A 0.5-mm field of an H&E-stained sentinel lymph node from a breast-cancer patient (whole-slide image), shown at about 10×.
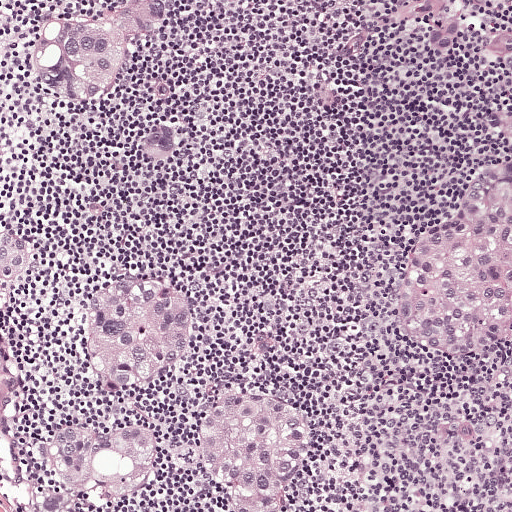
Question: Where is the metastatic tumour in this field? Give each region's outline as (x, y) pixel points.
Answer: The eight largest tumour regions' boundaries, simplified and listed clockwise, largest first: region 1: (511, 155), (511, 307), (492, 337), (477, 346), (450, 351), (434, 348), (414, 334), (396, 300), (402, 260), (417, 236), (450, 216), (473, 171); region 2: (226, 390), (250, 391), (313, 416), (316, 442), (286, 489), (286, 511), (224, 511), (214, 492), (191, 472), (185, 456), (195, 416); region 3: (140, 417), (152, 418), (162, 425), (165, 436), (160, 466), (148, 491), (135, 504), (89, 511), (29, 511), (32, 505), (53, 488), (41, 463), (42, 444), (50, 430), (62, 422), (106, 426); region 4: (121, 0), (174, 0), (172, 20), (164, 31), (140, 39), (130, 47), (100, 93), (78, 105), (49, 100), (25, 63), (24, 46), (40, 16), (68, 11), (96, 12); region 5: (124, 274), (184, 294), (188, 308), (188, 324), (170, 363), (149, 384), (137, 387), (110, 386), (100, 380), (90, 359), (84, 322), (92, 295), (111, 279); region 6: (162, 117), (191, 128), (191, 141), (186, 156), (176, 166), (159, 168), (148, 164), (142, 153), (142, 138), (150, 126); region 7: (0, 219), (14, 227), (24, 236), (32, 247), (35, 262), (29, 274), (19, 282), (6, 285), (0, 283); region 8: (462, 17), (471, 22), (469, 35), (463, 45), (455, 57), (444, 63), (431, 63), (424, 52), (424, 41), (428, 28), (442, 20).
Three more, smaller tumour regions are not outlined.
Tumour covers about 25% of the frame.